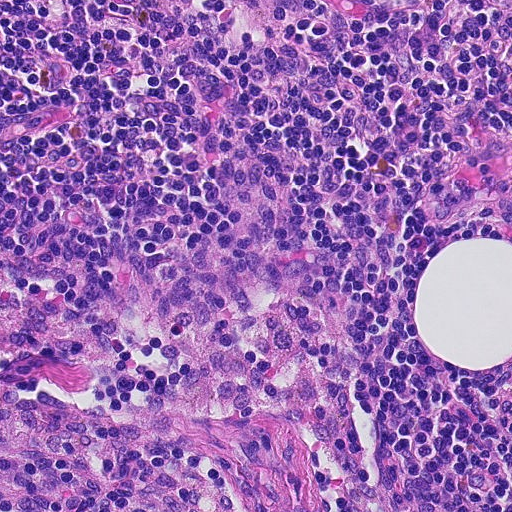
H&E-stained section of a sentinel lymph node (breast cancer), from a whole-slide image, viewed at about 20×: the field is about 0.23 mm across.